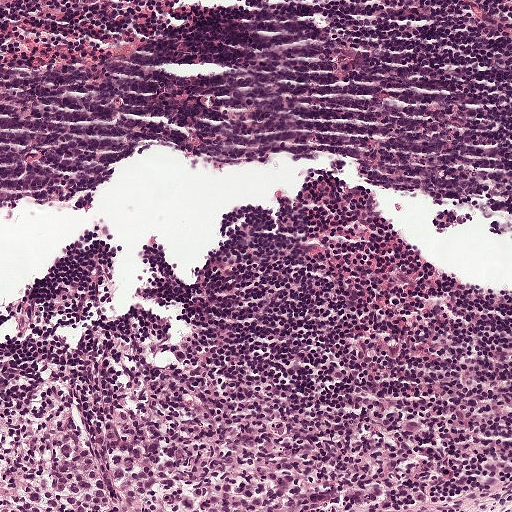
H&E-stained section of a sentinel lymph node (breast cancer), from a whole-slide image, viewed at about 10×: the field is about 0.5 mm across.
Tumour region outline (a closed clockwise path, crop pixels): (79, 374), (134, 403), (226, 390), (308, 417), (347, 462), (365, 511), (0, 511), (0, 378).
About 15% of the image area is annotated as tumour.